This is a crop of a whole-slide image: an H&E-stained breast-cancer sentinel lymph node section at roughly 10× magnification (the crop spans about 0.5 mm).
Image:
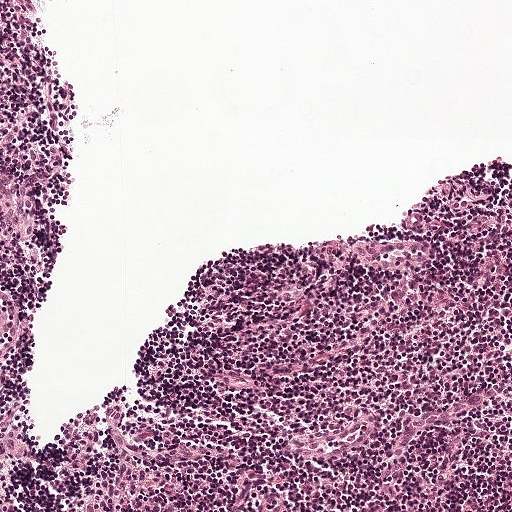
Question:
Is any metastatic breast cancer visible in this crop?
Answer:
No: no metastatic tumour is outlined anywhere in this field.